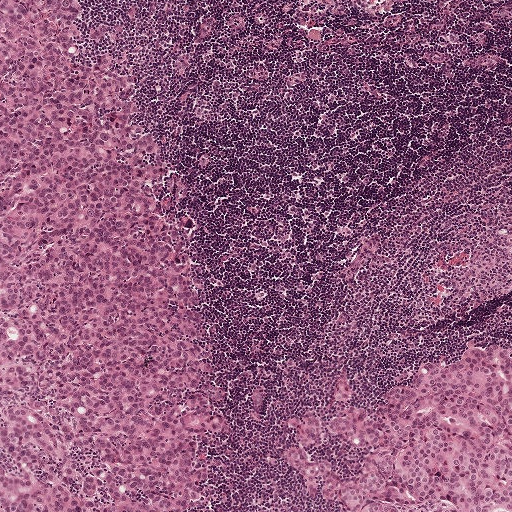
Lymph node section stained with H&E, from a whole-slide image of a breast-cancer sentinel node. Magnification about 5×, about 1 mm across the frame.
Metastatic tumour is annotated in this field.
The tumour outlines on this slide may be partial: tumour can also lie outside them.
Boundaries of two metastatic tumour regions, simplified and listed clockwise, largest first: region 1: (0, 0), (78, 0), (75, 58), (106, 53), (136, 75), (134, 124), (185, 184), (213, 365), (199, 386), (232, 430), (209, 438), (201, 511), (0, 511); region 2: (471, 346), (511, 347), (511, 511), (347, 511), (344, 501), (312, 494), (283, 460), (295, 446), (333, 465), (344, 481), (359, 481), (365, 452), (342, 437), (318, 449), (304, 446), (289, 424), (296, 415), (340, 422), (350, 406), (373, 421), (387, 390), (408, 386), (421, 364), (452, 366).
About 45% of the image area is annotated as tumour.